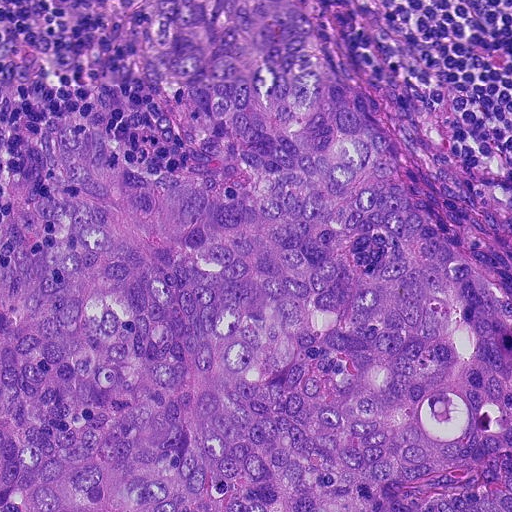
This is a crop of a whole-slide image: an H&E-stained breast-cancer sentinel lymph node section at roughly 20× magnification (the crop spans about 0.23 mm).
The outlined metastatic tumour's edge, as a closed clockwise path of 6 points: (0, 0), (307, 0), (369, 124), (511, 241), (511, 511), (0, 511).
About 90% of this field is tumour.